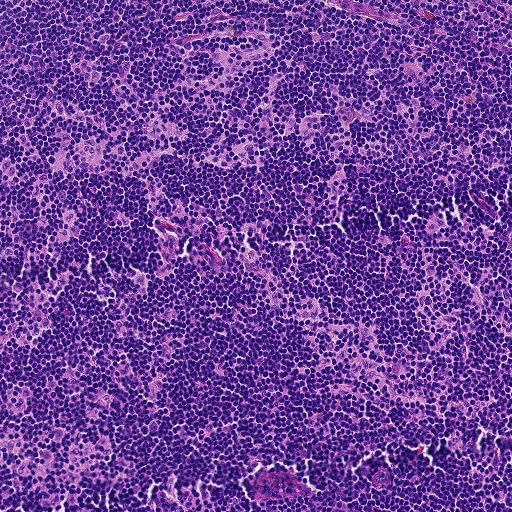
A 0.46-mm field of an H&E-stained sentinel lymph node from a breast-cancer patient (whole-slide image), shown at about 10×.
Question: Is there metastatic carcinoma in this field?
Answer: No. No metastatic tumour is outlined in this field.